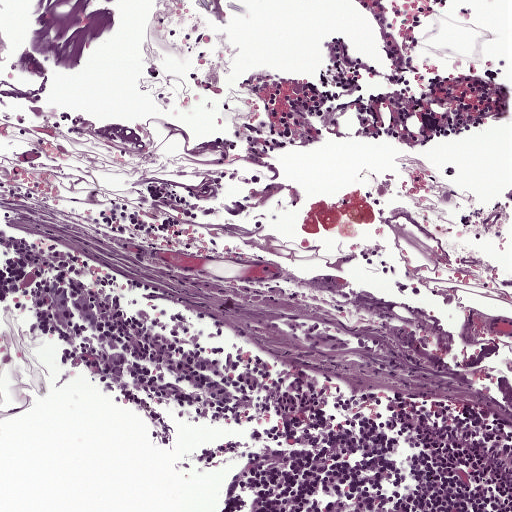
A 0.5-mm field of an H&E-stained sentinel lymph node from a breast-cancer patient (whole-slide image), shown at about 10×.
Boundaries of three metastatic tumour regions, simplified and listed clockwise, largest first: region 1: (65, 286), (75, 295), (86, 297), (94, 315), (92, 325), (78, 323), (78, 331), (63, 332), (51, 316), (51, 290); region 2: (308, 324), (343, 328), (362, 341), (343, 354), (320, 351), (298, 344); region 3: (96, 350), (128, 351), (133, 361), (122, 378), (108, 373), (103, 367).
Tumour covers under 5% of the frame.